A 0.5-mm field of an H&E-stained sentinel lymph node from a breast-cancer patient (whole-slide image), shown at about 10×.
Image:
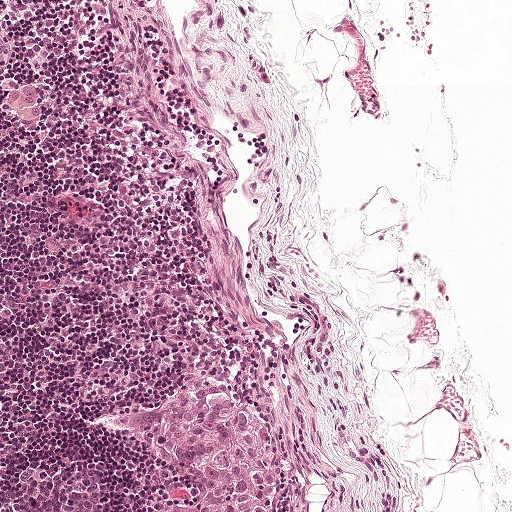
Question:
Where is the metastatic tumour in this field? Give each region's outline as (x, y) pixel points.
Answer:
Metastatic tumour outline, simplified to 11 points and listed clockwise in crop pixels (x, y): (193, 382), (228, 386), (271, 418), (281, 442), (280, 511), (154, 511), (198, 502), (198, 488), (180, 463), (119, 426), (114, 417).
About 5% of the image area is annotated as tumour.